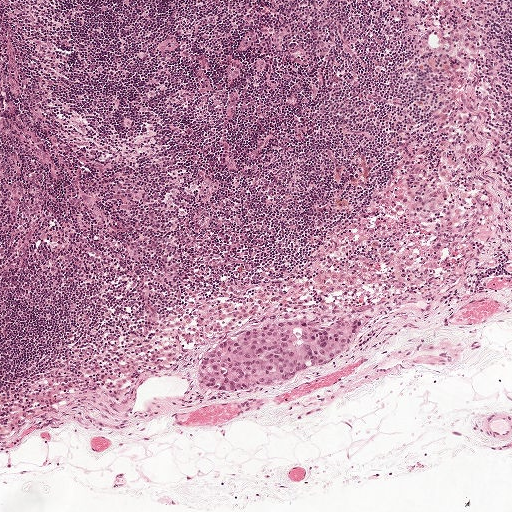
Lymph node section stained with H&E, from a whole-slide image of a breast-cancer sentinel node. Magnification about 5×, about 1 mm across the frame.
Metastatic tumour outline, simplified to 13 points and listed clockwise in crop pixels (x, y): (349, 310), (361, 314), (359, 330), (344, 358), (317, 375), (233, 390), (212, 388), (196, 376), (196, 361), (202, 347), (256, 322), (283, 314), (326, 318).
About 5% of this field is tumour.